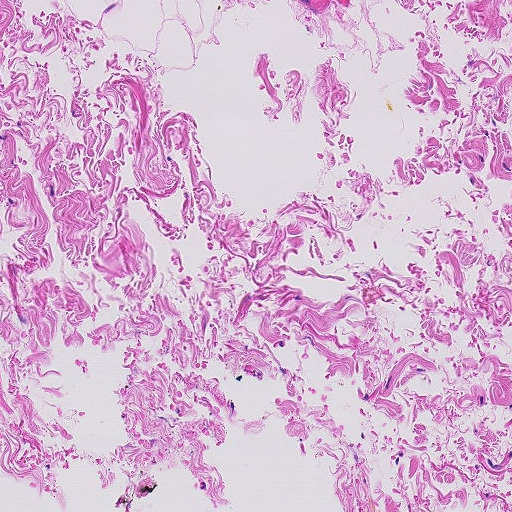
A 0.46-mm field of an H&E-stained sentinel lymph node from a breast-cancer patient (whole-slide image), shown at about 10×.
Question: Is any metastatic breast cancer visible in this crop?
Answer: No: no metastatic tumour is outlined anywhere in this field.